Image:
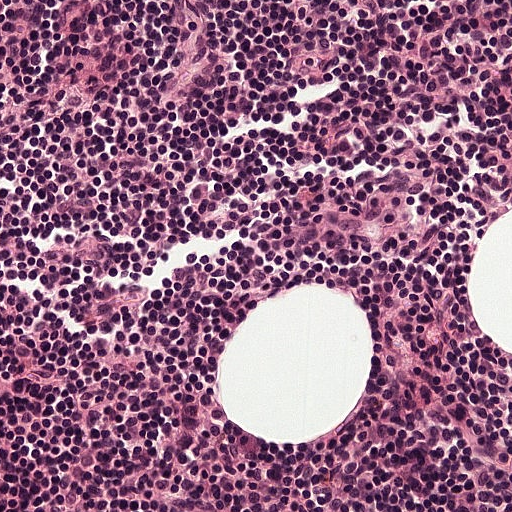
A 0.25-mm field of an H&E-stained sentinel lymph node from a breast-cancer patient (whole-slide image), shown at about 20×.
Question:
Does this lymph node field contain metastatic tumour?
Answer:
No. No metastatic tumour is outlined in this field.